Image:
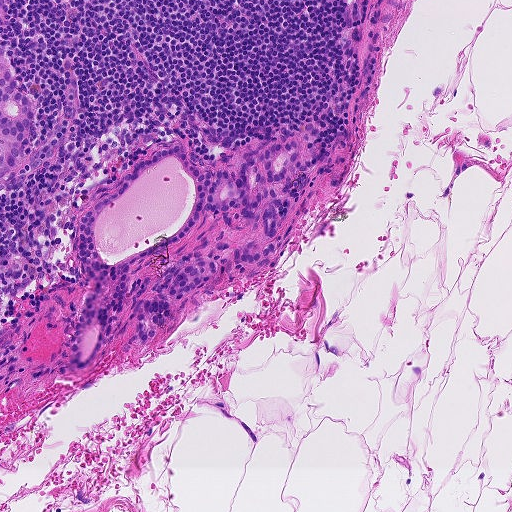
This is a crop of a whole-slide image: an H&E-stained breast-cancer sentinel lymph node section at roughly 10× magnification (the crop spans about 0.46 mm).
Question:
Is any metastatic breast cancer visible in this crop?
Answer:
Yes.
Boundaries of four metastatic tumour regions, simplified and listed clockwise, largest first: region 1: (298, 142), (295, 166), (268, 186), (283, 200), (279, 232), (256, 236), (239, 208), (203, 214), (184, 240), (128, 270), (126, 296), (108, 314), (102, 347), (83, 370), (71, 354), (92, 282), (78, 262), (80, 218), (134, 162), (169, 144), (186, 144), (202, 173), (237, 175), (265, 147); region 2: (196, 252), (216, 264), (214, 282), (184, 300), (176, 302), (168, 298), (172, 306), (172, 316), (168, 323), (160, 327), (152, 342), (144, 344), (138, 339), (132, 322), (127, 320), (131, 307), (137, 302), (154, 296), (152, 290), (159, 275), (188, 253); region 3: (0, 55), (8, 58), (12, 66), (16, 85), (21, 92), (36, 100), (36, 109), (26, 154), (27, 162), (8, 178), (0, 181); region 4: (273, 242), (275, 247), (274, 254), (252, 265), (233, 263), (234, 247), (241, 249), (244, 252), (252, 254).
About 10% of this field is tumour.